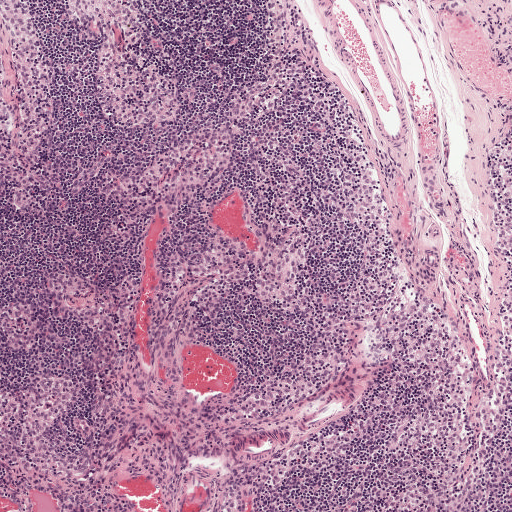
This is a crop of a whole-slide image: an H&E-stained breast-cancer sentinel lymph node section at roughly 5× magnification (the crop spans about 1 mm).